This is a crop of a whole-slide image: an H&E-stained breast-cancer sentinel lymph node section at roughly 10× magnification (the crop spans about 0.5 mm).
Image:
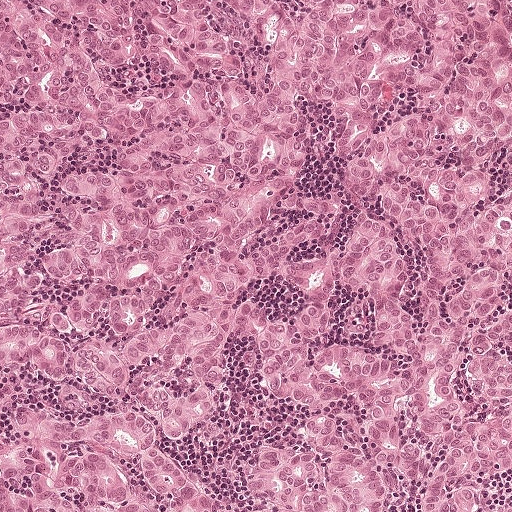
Question:
Describe where the metastatic carcinoma lies in this crop.
Answer:
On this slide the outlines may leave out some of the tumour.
Tumour region outline (a closed clockwise path, crop pixels): (0, 0), (511, 0), (511, 477), (479, 492), (511, 511), (399, 484), (384, 511), (242, 511), (294, 431), (252, 310), (320, 360), (372, 334), (336, 260), (360, 212), (422, 304), (416, 250), (387, 217), (338, 181), (328, 104), (253, 241), (224, 410), (162, 432), (10, 372).
About 80% of the image area is annotated as tumour.